A 0.25-mm field of an H&E-stained sentinel lymph node from a breast-cancer patient (whole-slide image), shown at about 20×.
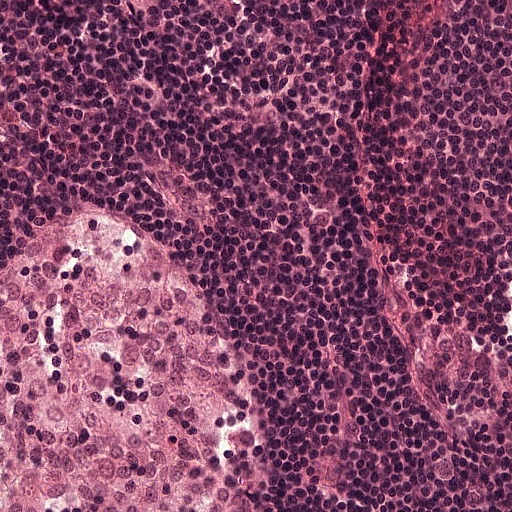
Question: Is there metastatic carcinoma in this field?
Answer: No: no metastatic tumour is outlined anywhere in this field.